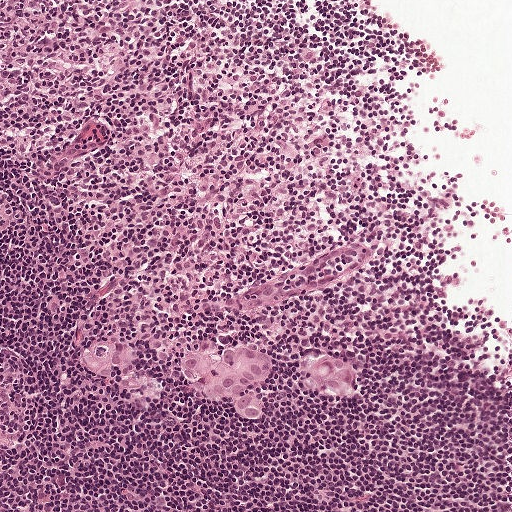
Lymph node section stained with H&E, from a whole-slide image of a breast-cancer sentinel node. Magnification about 10×, about 0.5 mm across the frame.
Question: Does this lymph node field contain metastatic tumour?
Answer: Yes.
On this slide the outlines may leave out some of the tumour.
Outlines of three tumour regions, largest first (closed clockwise paths, crop pixels): region 1: (255, 344), (270, 352), (275, 360), (274, 378), (260, 388), (262, 416), (253, 421), (241, 419), (224, 404), (200, 396), (181, 378), (182, 361), (186, 357), (202, 350); region 2: (320, 354), (346, 357), (356, 364), (358, 384), (354, 399), (322, 398), (304, 389), (301, 384), (300, 368), (305, 361); region 3: (116, 336), (136, 348), (136, 367), (126, 378), (113, 379), (105, 375), (84, 370), (82, 367), (81, 359), (86, 350), (92, 349), (97, 354), (106, 354), (110, 350), (110, 346), (104, 342), (106, 338).
About 5% of the image area is annotated as tumour.